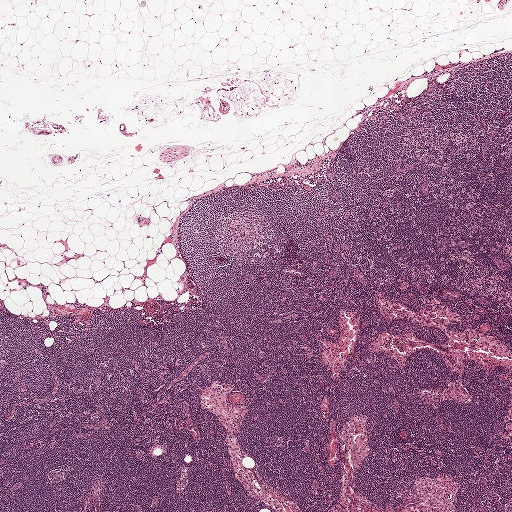
H&E-stained section of a sentinel lymph node (breast cancer), from a whole-slide image, viewed at about 2.5×: the field is about 2.0 mm across.
Question: Does this lymph node field contain metastatic tumour?
Answer: No: no metastatic tumour is outlined anywhere in this field.